Question: 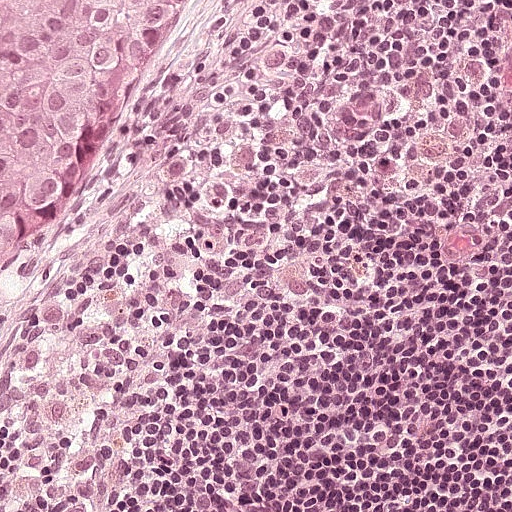
Lymph node section stained with H&E, from a whole-slide image of a breast-cancer sentinel node. Magnification about 20×, about 0.25 mm across the frame.
Roughly what share of this field is metastatic tumour?

Choices:
 (A) about 50% or more
 (B) about 25% to 45%
 (C) about 10% to 20%
 (D) about 5% or less
 (E) none: no tumour is outlined

Answer: (C) about 10% to 20%
About 10% of the field is tumour.
Tumour region outline (a closed clockwise path, crop pixels): (0, 0), (215, 0), (158, 98), (56, 180), (1, 291).